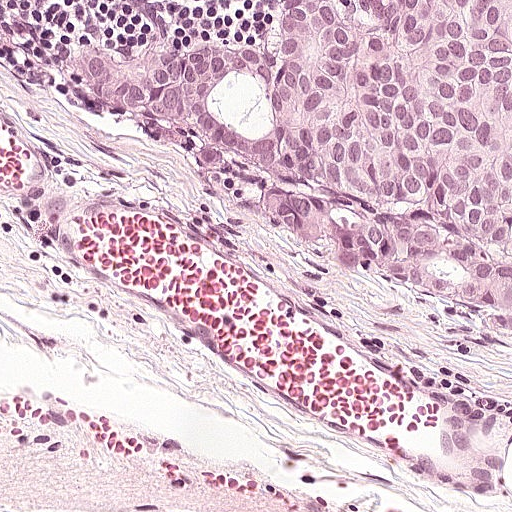
A 0.25-mm field of an H&E-stained sentinel lymph node from a breast-cancer patient (whole-slide image), shown at about 20×.
The outlined metastatic tumour's edge, as a closed clockwise path of 12 points: (300, 0), (511, 0), (511, 344), (440, 330), (338, 280), (305, 230), (181, 168), (100, 110), (84, 56), (100, 48), (244, 63), (281, 54).
About 35% of the image area is annotated as tumour.